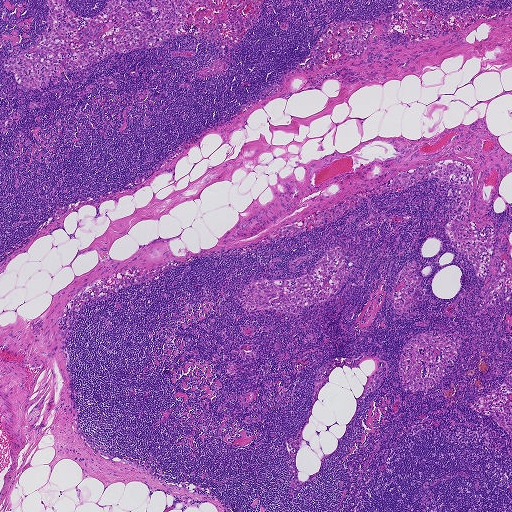
Lymph node section stained with H&E, from a whole-slide image of a breast-cancer sentinel node. Magnification about 2.5×, about 1.9 mm across the frame.
Question: Is there metastatic carcinoma in this field?
Answer: No, this field holds no outlined metastasis.